Image:
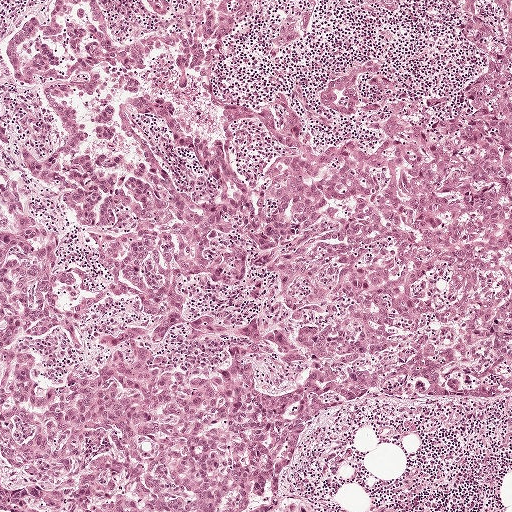
This is a crop of a whole-slide image: an H&E-stained breast-cancer sentinel lymph node section at roughly 5× magnification (the crop spans about 1 mm).
Question:
Where is the metastatic tumour in this field? Give each region's outline as (x, y) pixel points.
Answer:
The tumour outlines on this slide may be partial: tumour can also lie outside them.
Boundaries of three metastatic tumour regions, simplified and listed clockwise, largest first: region 1: (511, 62), (511, 383), (358, 389), (264, 511), (1, 511), (0, 357), (58, 385), (156, 351), (185, 377), (233, 345), (97, 340), (140, 305), (18, 154), (61, 143), (56, 90), (82, 152), (137, 154), (121, 107), (211, 200), (131, 99), (214, 129), (258, 192), (272, 161), (372, 152); region 2: (432, 0), (511, 0), (511, 47), (503, 50), (493, 50), (487, 55), (471, 56), (460, 41), (442, 8); region 3: (366, 0), (395, 0), (390, 7), (387, 14), (368, 6).
About 60% of the image area is annotated as tumour.